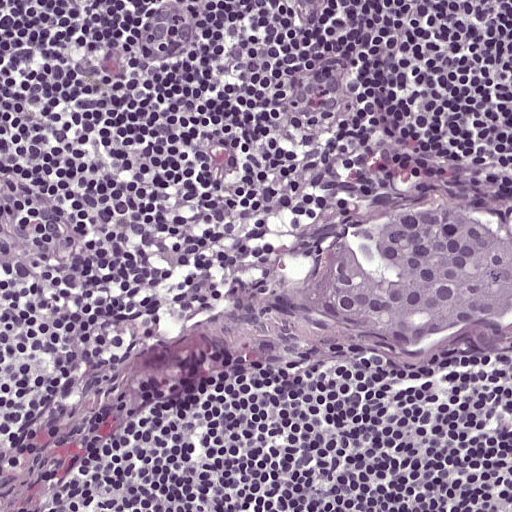
This is a crop of a whole-slide image: an H&E-stained breast-cancer sentinel lymph node section at roughly 20× magnification (the crop spans about 0.25 mm).
One metastatic tumour region; its boundary, reduced to 13 corners and listed clockwise: (444, 208), (488, 218), (511, 214), (511, 326), (497, 332), (452, 331), (412, 352), (384, 354), (266, 310), (268, 296), (294, 282), (344, 234), (400, 211).
About 10% of the image area is annotated as tumour.